H&E-stained section of a sentinel lymph node (breast cancer), from a whole-slide image, viewed at about 2.5×: the field is about 1.9 mm across.
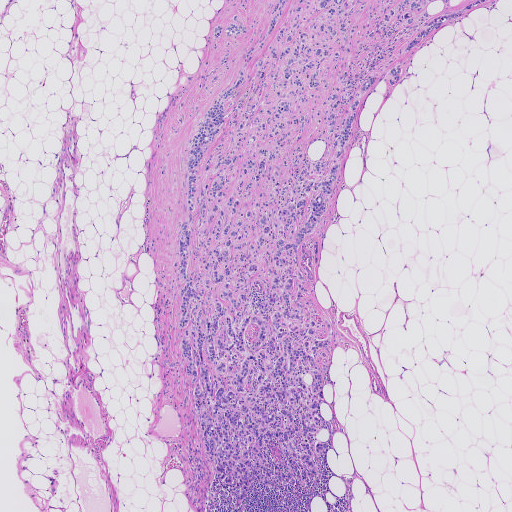
Two metastatic tumour regions, each outlined as a closed clockwise path in crop pixels (x, y), largest first: region 1: (279, 0), (490, 0), (434, 30), (396, 84), (391, 66), (370, 88), (298, 252), (317, 332), (332, 329), (316, 356), (318, 469), (256, 480), (236, 508), (178, 325), (192, 138), (241, 69), (251, 74); region 2: (236, 15), (248, 29), (248, 32), (236, 37), (230, 37), (225, 34), (225, 28), (230, 23), (236, 23), (232, 19).
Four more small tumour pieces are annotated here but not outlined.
Tumour covers about 25% of the frame.